Question: 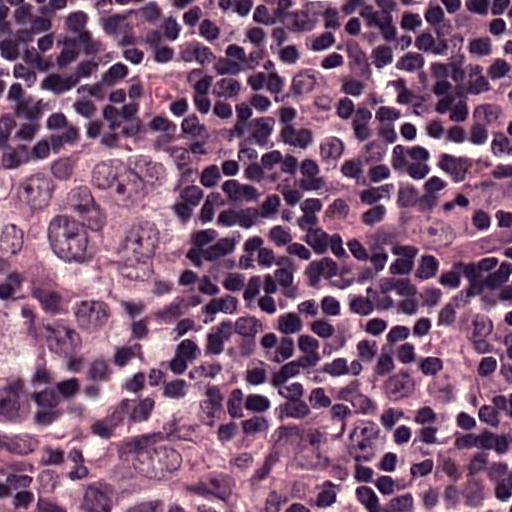
This is a crop of a whole-slide image: an H&E-stained breast-cancer sentinel lymph node section at roughly 40× magnification (the crop spans about 0.12 mm).
Estimate the proportion of this field that is metastatic tumour.

Choices:
 (A) none: no tumour is outlined
 (B) about 10% to 20%
 (C) about 50% or more
 (D) about 25% to 45%
 (E) about 5% or less

Answer: (B) about 10% to 20%
About 20% of the field is tumour.
Two metastatic tumour regions, each outlined as a closed clockwise path in crop pixels (x, y), largest first: region 1: (37, 133), (145, 133), (182, 157), (191, 199), (190, 272), (149, 314), (83, 358), (47, 403), (25, 410), (0, 407), (0, 147); region 2: (180, 419), (234, 437), (262, 499), (277, 511), (22, 511), (79, 489), (111, 452).